H&E-stained section of a sentinel lymph node (breast cancer), from a whole-slide image, viewed at about 20×: the field is about 0.25 mm across.
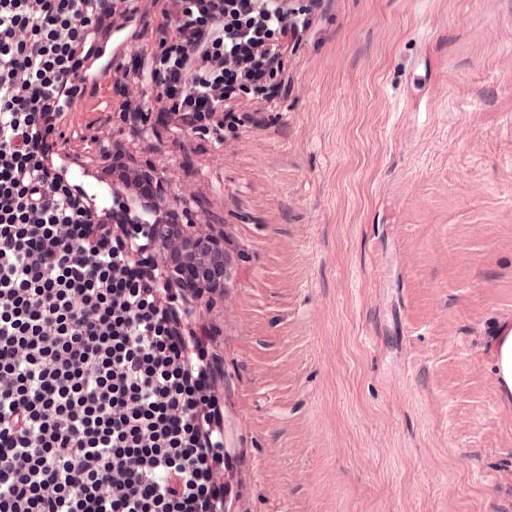
The outlined metastatic tumour's edge, as a closed clockwise path of 11 points: (100, 144), (120, 146), (196, 211), (230, 248), (238, 270), (238, 294), (215, 303), (191, 297), (170, 285), (130, 195), (95, 162).
About 5% of this field is tumour.